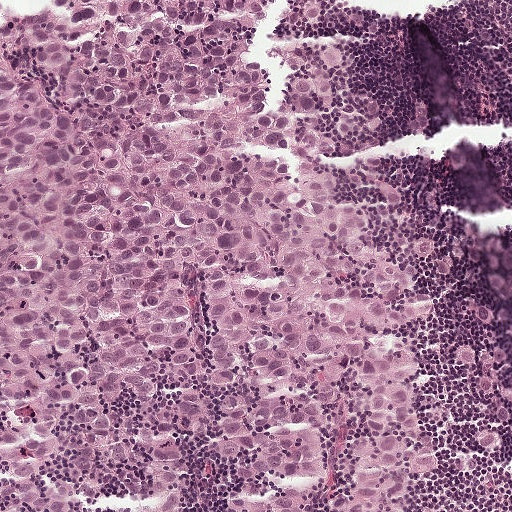
H&E-stained section of a sentinel lymph node (breast cancer), from a whole-slide image, viewed at about 10×: the field is about 0.5 mm across.
Metastatic tumour is annotated in this field.
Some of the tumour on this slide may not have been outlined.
The outlined metastatic tumour's edge, as a closed clockwise path of 12 points: (0, 0), (297, 1), (366, 108), (369, 163), (414, 238), (449, 270), (446, 296), (426, 297), (436, 324), (422, 401), (460, 510), (0, 511).
The annotated tumour makes up about 80% of the crop.